Question: 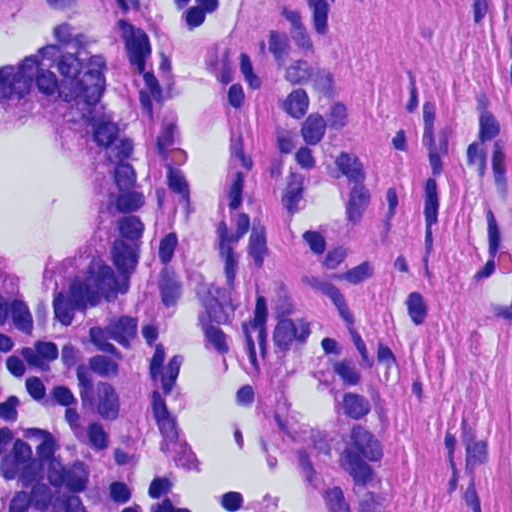
Which magnification is this H&E lymph node field most likely shown at?

Choices:
 (A) about 40×
 (B) about 2.5×
 (C) about 10×
 (D) about 5×
 (E) about 20×

Answer: (A) about 40×
H&E-stained section of a sentinel lymph node (breast cancer), from a whole-slide image, viewed at about 40×: the field is about 0.12 mm across.
Four metastatic tumour regions, each outlined as a closed clockwise path in crop pixels (x, y), largest first: region 1: (0, 0), (93, 0), (160, 161), (156, 313), (116, 469), (115, 511), (0, 511), (0, 412), (66, 441), (79, 350), (0, 331); region 2: (274, 283), (355, 335), (385, 409), (388, 486), (376, 511), (322, 511), (259, 433); region 3: (282, 20), (338, 67), (357, 140), (369, 217), (346, 287), (293, 240), (259, 172), (263, 93); region 4: (131, 0), (239, 0), (239, 24), (204, 45), (154, 29).
About 40% of the image area is annotated as tumour.